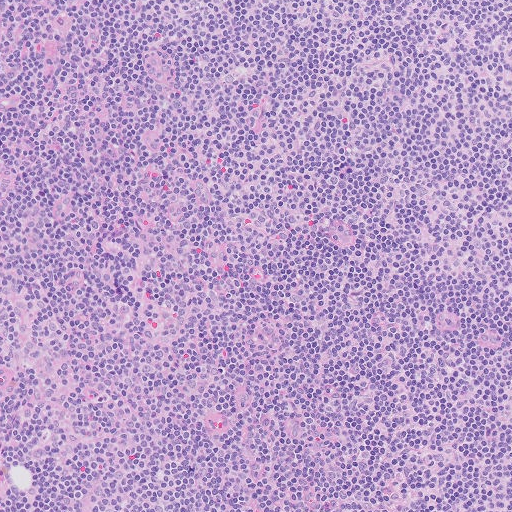
This is a crop of a whole-slide image: an H&E-stained breast-cancer sentinel lymph node section at roughly 10× magnification (the crop spans about 0.51 mm).